H&E-stained section of a sentinel lymph node (breast cancer), from a whole-slide image, viewed at about 20×: the field is about 0.23 mm across.
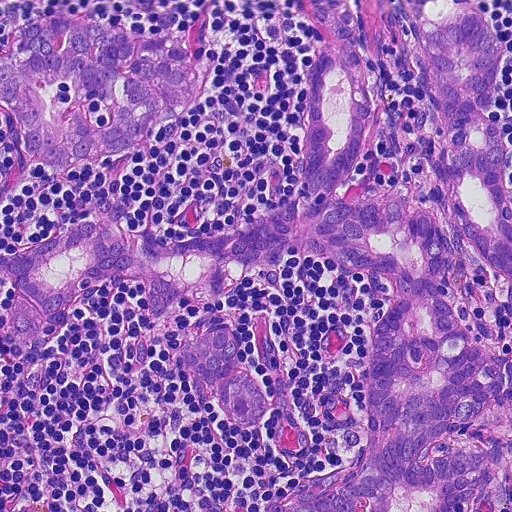
Boundaries of four metastatic tumour regions, simplified and listed clockwise, largest first: region 1: (307, 0), (345, 0), (370, 79), (370, 132), (338, 199), (390, 194), (414, 204), (448, 239), (447, 288), (460, 314), (502, 352), (511, 336), (511, 461), (465, 511), (260, 511), (368, 445), (370, 342), (394, 298), (392, 273), (286, 255), (276, 280), (242, 268), (228, 290), (202, 292), (148, 325), (146, 280), (119, 281), (21, 358), (0, 258), (84, 224), (206, 234), (298, 192), (307, 76), (326, 40); region 2: (34, 16), (86, 16), (211, 46), (214, 72), (206, 96), (166, 130), (68, 170), (40, 165), (22, 147), (0, 93), (0, 59), (12, 28); region 3: (422, 0), (473, 0), (507, 41), (489, 116), (502, 137), (511, 288), (494, 259), (458, 222), (448, 197), (441, 172), (436, 94), (422, 72); region 4: (227, 328), (243, 352), (254, 379), (271, 404), (250, 422), (224, 408), (190, 362), (200, 332).
About 45% of the image area is annotated as tumour.